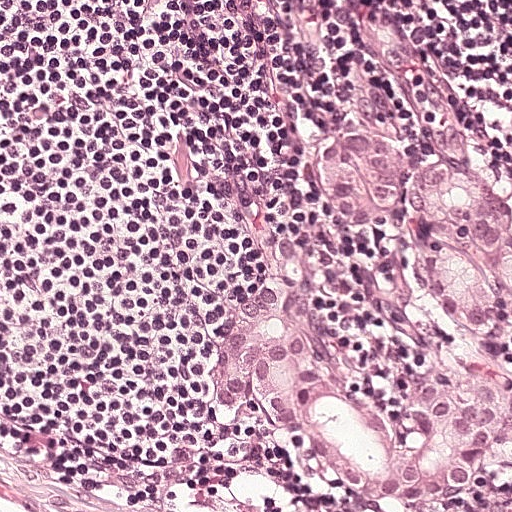
Lymph node section stained with H&E, from a whole-slide image of a breast-cancer sentinel node. Magnification about 20×, about 0.25 mm across the frame.
The outlined metastatic tumour's edge, as a closed clockwise path of 22 points: (348, 119), (424, 160), (490, 176), (511, 210), (511, 458), (485, 460), (435, 496), (358, 496), (185, 406), (178, 346), (190, 322), (206, 294), (253, 260), (326, 319), (385, 414), (416, 412), (440, 388), (421, 276), (340, 242), (306, 208), (303, 158), (324, 128).
About 25% of this field is tumour.